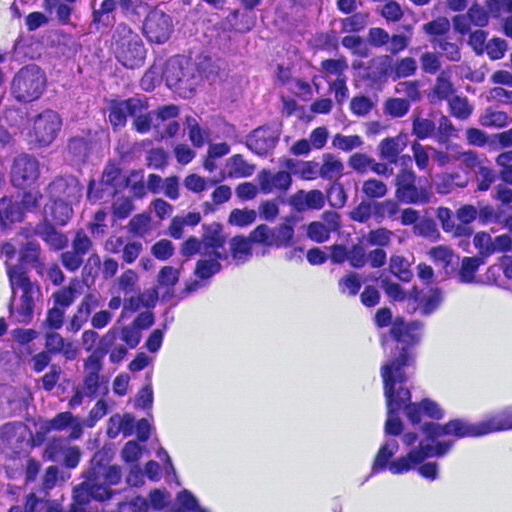
This is a crop of a whole-slide image: an H&E-stained breast-cancer sentinel lymph node section at roughly 40× magnification (the crop spans about 0.12 mm).
Two metastatic tumour regions, each outlined as a closed clockwise path in crop pixels (x, y), largest first: region 1: (144, 0), (325, 0), (330, 10), (275, 164), (141, 98), (106, 116), (109, 200), (78, 227), (36, 224), (3, 198), (0, 64), (17, 38); region 2: (0, 338), (14, 348), (31, 387), (34, 428), (27, 469), (8, 511), (0, 511).
About 20% of this field is tumour.